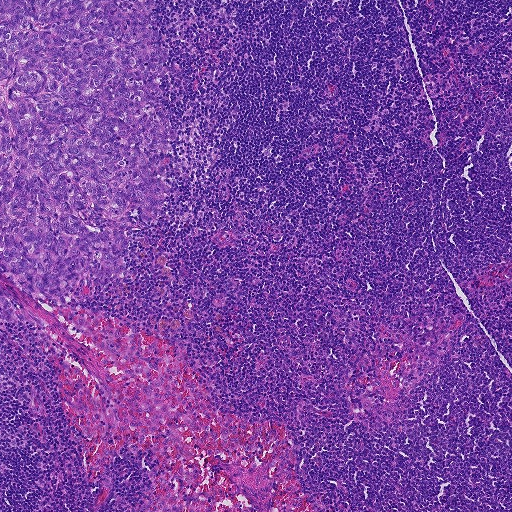
A 0.93-mm field of an H&E-stained sentinel lymph node from a breast-cancer patient (whole-slide image), shown at about 5×.
Boundaries of two metastatic tumour regions, simplified and listed clockwise, largest first: region 1: (0, 0), (155, 0), (149, 14), (157, 23), (148, 28), (168, 51), (152, 80), (177, 137), (168, 141), (173, 152), (148, 160), (164, 166), (177, 190), (153, 224), (137, 208), (126, 212), (114, 228), (132, 237), (120, 252), (127, 275), (83, 286), (82, 298), (34, 298), (4, 277); region 2: (0, 287), (25, 307), (39, 322), (39, 326), (34, 327), (27, 320), (22, 319), (7, 323), (0, 320).
About 15% of the image area is annotated as tumour.